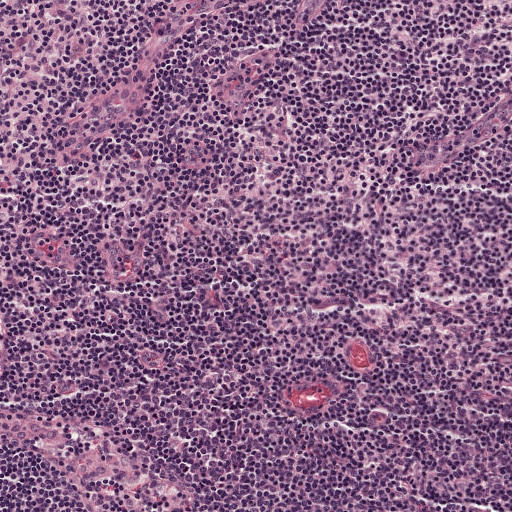
Lymph node section stained with H&E, from a whole-slide image of a breast-cancer sentinel node. Magnification about 10×, about 0.5 mm across the frame.